Lymph node section stained with H&E, from a whole-slide image of a breast-cancer sentinel node. Magnification about 5×, about 1 mm across the frame.
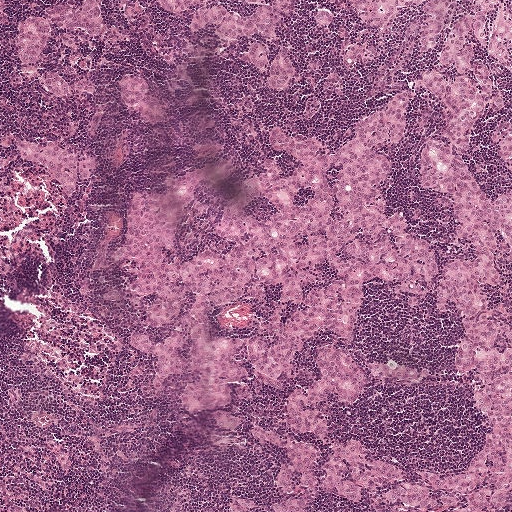
Eight metastatic tumour regions, each outlined as a closed clockwise path in crop pixels (x, y), largest first: region 1: (94, 0), (102, 29), (74, 46), (66, 48), (59, 39), (57, 28), (48, 26), (47, 48), (42, 60), (28, 65), (21, 63), (18, 57), (18, 49), (14, 42), (14, 33), (20, 19), (38, 15), (50, 5), (74, 7), (82, 1); region 2: (260, 427), (290, 444), (308, 442), (320, 450), (319, 461), (312, 468), (314, 499), (306, 511), (273, 511), (269, 508), (274, 502), (291, 500), (303, 490), (296, 472), (288, 475), (293, 490), (289, 495), (276, 487), (277, 471), (290, 460), (282, 451), (252, 438), (250, 428); region 3: (293, 0), (287, 14), (287, 23), (278, 30), (276, 41), (266, 40), (259, 34), (255, 34), (250, 39), (227, 40), (221, 37), (209, 24), (201, 30), (188, 31), (188, 22), (198, 11), (214, 8), (246, 16), (254, 8), (264, 8), (270, 1); region 4: (457, 0), (444, 23), (436, 42), (423, 52), (418, 46), (415, 35), (422, 8), (413, 8), (397, 14), (390, 19), (383, 28), (376, 29), (353, 5), (345, 1); region 5: (17, 138), (30, 140), (42, 146), (47, 141), (50, 142), (75, 159), (92, 158), (93, 164), (91, 174), (84, 179), (74, 180), (73, 193), (68, 196), (64, 196), (44, 167), (24, 160), (16, 153), (13, 142); region 6: (132, 75), (142, 81), (146, 87), (145, 94), (154, 97), (164, 107), (166, 121), (158, 125), (154, 125), (123, 106), (118, 91), (119, 78), (122, 76); region 7: (261, 43), (268, 50), (269, 64), (278, 52), (288, 56), (290, 68), (286, 82), (282, 88), (273, 88), (268, 84), (268, 72), (248, 65), (247, 50), (249, 46); region 8: (359, 42), (371, 47), (377, 54), (368, 63), (358, 68), (352, 68), (343, 66), (341, 62), (342, 52), (350, 44).
One more annotated tumour region covers about 35% of the frame and lies mostly in its right half.
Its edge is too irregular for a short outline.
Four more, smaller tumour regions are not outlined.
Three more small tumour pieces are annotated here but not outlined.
About 40% of this field is tumour.